Image:
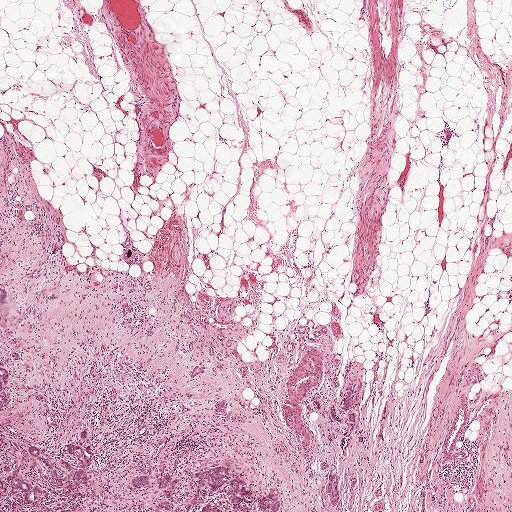
H&E-stained section of a sentinel lymph node (breast cancer), from a whole-slide image, viewed at about 2.5×: the field is about 2.0 mm across.
Question:
Does this lymph node field contain metastatic tumour?
Answer:
Yes.
Boundaries of six metastatic tumour regions, simplified and listed clockwise, largest first: region 1: (92, 428), (101, 439), (101, 452), (91, 490), (80, 511), (0, 511), (0, 478), (23, 459), (28, 448), (35, 442), (63, 438); region 2: (214, 467), (230, 467), (243, 473), (252, 485), (262, 490), (282, 492), (290, 504), (290, 511), (152, 511), (134, 491), (131, 480), (137, 475), (187, 476); region 3: (0, 230), (7, 252), (7, 279), (13, 297), (2, 326), (1, 346), (5, 359), (11, 367), (10, 378), (14, 392), (12, 407), (3, 419), (0, 429); region 4: (347, 398), (352, 399), (351, 410), (352, 412), (355, 412), (356, 415), (356, 431), (352, 433), (350, 433), (350, 429), (348, 426), (349, 419), (347, 415), (340, 410), (339, 408), (339, 403), (341, 401); region 5: (198, 365), (203, 368), (205, 370), (205, 373), (205, 375), (192, 379), (190, 379), (190, 375), (192, 368); region 6: (330, 406), (334, 406), (335, 411), (336, 415), (340, 418), (341, 422), (341, 423), (334, 421), (331, 418), (328, 411).
The annotated tumour makes up about 5% of the crop.

Image:
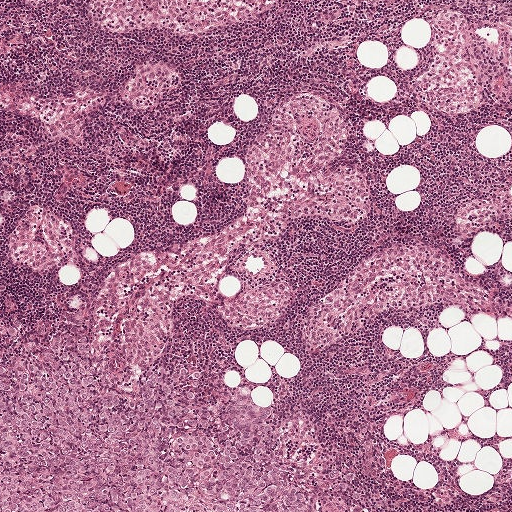
H&E-stained section of a sentinel lymph node (breast cancer), from a whole-slide image, viewed at about 5×: the field is about 1 mm across.
Question:
Does this lymph node field contain metastatic tumour?
Answer:
Yes.
The outlined metastatic tumour's edge, as a closed clockwise path of 18 points: (84, 311), (100, 370), (130, 392), (190, 368), (204, 438), (217, 437), (237, 394), (251, 397), (314, 511), (207, 511), (197, 502), (189, 511), (0, 511), (5, 327), (22, 324), (20, 353), (39, 361), (60, 312).
The annotated tumour makes up about 15% of the crop.

Image:
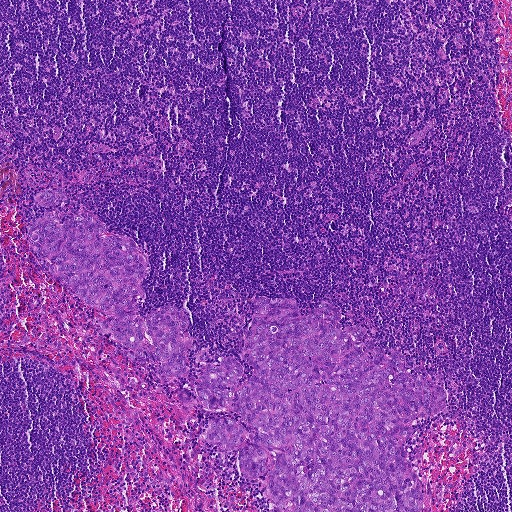
Lymph node section stained with H&E, from a whole-slide image of a breast-cancer sentinel node. Magnification about 5×, about 0.93 mm across the frame.
Question:
Does this lymph node field contain metastatic tumour?
Answer:
Yes.
Boundaries of three metastatic tumour regions, simplified and listed clockwise, largest first: region 1: (254, 298), (294, 299), (302, 315), (332, 305), (339, 328), (361, 327), (410, 376), (445, 389), (444, 408), (402, 439), (423, 508), (287, 511), (266, 475), (241, 475), (239, 449), (207, 441), (219, 417), (253, 429), (204, 407), (196, 387), (199, 365), (226, 355), (247, 381), (240, 351); region 2: (84, 210), (106, 224), (102, 235), (133, 239), (145, 262), (146, 295), (137, 302), (142, 318), (163, 306), (188, 320), (183, 336), (193, 343), (185, 374), (162, 381), (161, 361), (142, 359), (104, 332), (101, 322), (113, 317), (52, 276), (26, 238), (46, 214), (62, 223); region 3: (45, 190), (50, 192), (53, 195), (56, 198), (56, 202), (48, 206), (39, 204), (36, 202), (34, 197), (36, 194), (40, 191).
About 20% of this field is tumour.

Image:
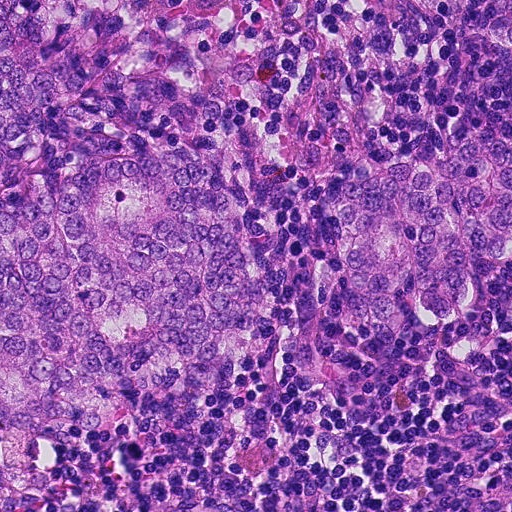
A 0.23-mm field of an H&E-stained sentinel lymph node from a breast-cancer patient (whole-slide image), shown at about 20×.
Question:
Does this lymph node field contain metastatic tumour?
Answer:
Yes.
Boundaries of three metastatic tumour regions, simplified and listed clockwise, largest first: region 1: (0, 0), (49, 0), (64, 88), (26, 148), (22, 193), (190, 142), (220, 163), (252, 266), (286, 277), (335, 266), (322, 232), (352, 168), (511, 130), (511, 258), (465, 324), (396, 336), (337, 280), (264, 288), (260, 322), (200, 414), (34, 437), (39, 473), (97, 511), (0, 511); region 2: (476, 0), (511, 0), (511, 63), (482, 40), (471, 21); region 3: (204, 494), (239, 498), (251, 511), (139, 511), (168, 503).
About 40% of this field is tumour.